Question: 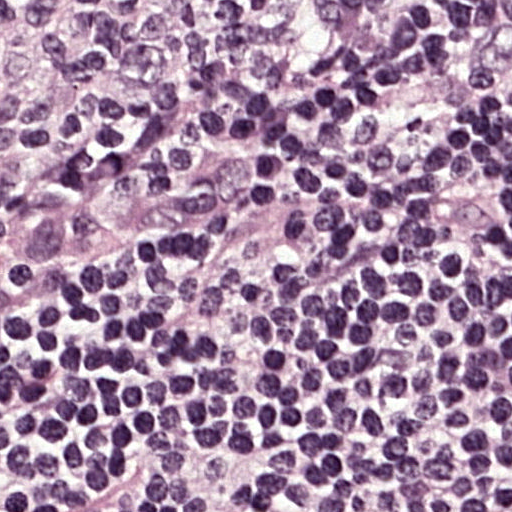
Which magnification is this H&E lymph node field most likely shown at?

Choices:
 (A) about 40×
 (B) about 5×
 (C) about 10×
 (D) about 20×
 (E) about 2.5×

Answer: (A) about 40×
Lymph node section stained with H&E, from a whole-slide image of a breast-cancer sentinel node. Magnification about 40×, about 0.12 mm across the frame.
Metastatic tumour outline, simplified to 10 points and listed clockwise in crop pixels (x, y): (253, 149), (262, 191), (201, 227), (106, 256), (28, 267), (3, 241), (25, 214), (83, 209), (159, 194), (209, 152).
About 5% of the image area is annotated as tumour.